Lymph node section stained with H&E, from a whole-slide image of a breast-cancer sentinel node. Magnification about 5×, about 1 mm across the frame.
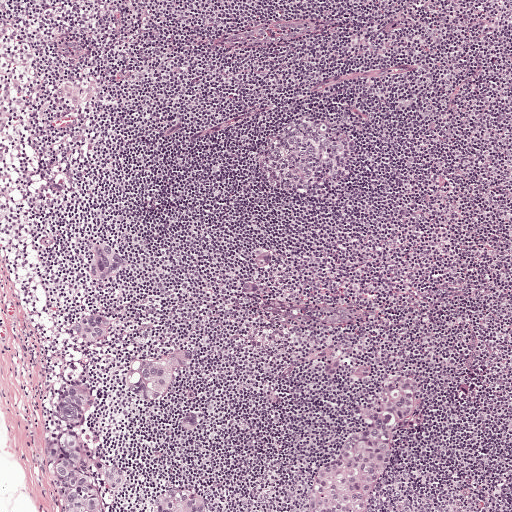
Outlines of the eight largest metastatic tumour regions, each a closed clockwise path in crop pixels (x, y), largest first: region 1: (389, 374), (412, 378), (420, 387), (421, 420), (417, 424), (392, 432), (387, 460), (373, 482), (362, 511), (313, 511), (308, 500), (314, 474), (335, 458), (347, 435), (368, 427), (366, 421), (354, 415), (354, 410), (378, 398), (383, 378); region 2: (71, 381), (87, 381), (100, 393), (90, 422), (100, 433), (102, 452), (122, 468), (127, 481), (120, 491), (100, 488), (106, 511), (59, 511), (57, 508), (47, 464), (52, 439), (62, 432), (63, 425), (50, 425), (48, 418), (63, 384); region 3: (181, 346), (197, 348), (196, 360), (192, 366), (180, 369), (175, 374), (160, 397), (149, 402), (134, 400), (122, 381), (122, 373), (130, 358), (144, 355), (158, 356); region 4: (98, 309), (110, 312), (112, 318), (111, 331), (101, 341), (76, 341), (68, 336), (66, 329), (70, 322), (76, 316), (88, 311); region 5: (100, 241), (129, 260), (130, 267), (126, 272), (113, 280), (102, 280), (89, 273), (86, 268), (88, 262), (94, 246); region 6: (172, 487), (202, 497), (204, 504), (204, 511), (152, 511), (156, 498), (165, 490); region 7: (191, 408), (205, 414), (203, 428), (198, 433), (190, 434), (184, 432), (181, 427), (181, 419), (185, 413); region 8: (341, 358), (345, 361), (341, 373), (332, 381), (325, 381), (322, 376), (324, 364), (331, 360).
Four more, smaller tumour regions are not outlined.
Tumour covers about 10% of the frame.